Question: 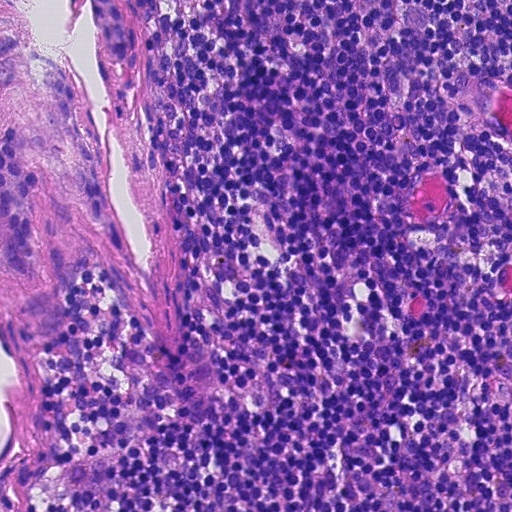
This is a crop of a whole-slide image: an H&E-stained breast-cancer sentinel lymph node section at roughly 20× magnification (the crop spans about 0.23 mm).
Roughly what share of this field is metastatic tumour?

Choices:
 (A) about 50% or more
 (B) about 25% to 45%
 (C) none: no tumour is outlined
 (D) about 5% or less
 (E) about 10% to 20%

Answer: (E) about 10% to 20%
About 20% of the field is tumour.
One metastatic tumour region; its boundary, reduced to 12 corners and listed clockwise: (3, 0), (129, 0), (185, 269), (189, 336), (168, 360), (104, 256), (86, 247), (70, 328), (40, 354), (2, 342), (0, 43), (10, 38).